Question: 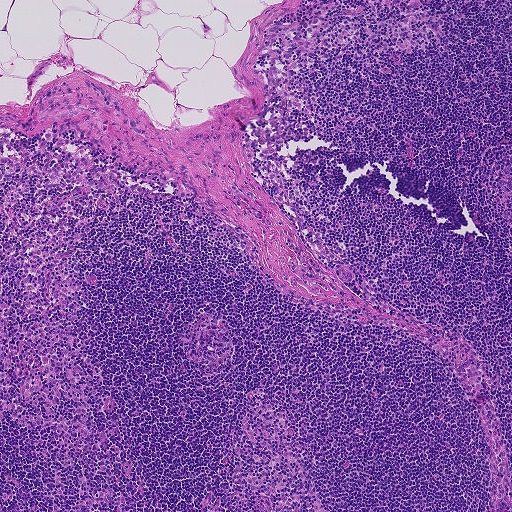
A 0.93-mm field of an H&E-stained sentinel lymph node from a breast-cancer patient (whole-slide image), shown at about 5×.
Roughly what share of this field is metastatic tumour?

Choices:
 (A) none: no tumour is outlined
 (B) about 25% to 45%
 (C) about 5% or less
 (D) about 50% or more
 (E) about 10% to 20%

Answer: (A) none: no tumour is outlined
No metastatic tumour is outlined in this field.